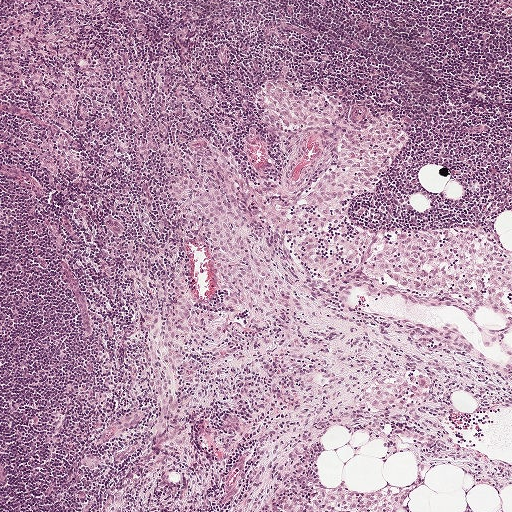
H&E-stained section of a sentinel lymph node (breast cancer), from a whole-slide image, viewed at about 5×: the field is about 1 mm across.
Question: Is any metastatic breast cancer visible in this crop?
Answer: Yes.
Tumour region outline (a closed clockwise path, crop pixels): (174, 155), (183, 156), (207, 170), (213, 178), (226, 183), (246, 206), (259, 256), (268, 269), (273, 269), (260, 298), (253, 298), (246, 292), (232, 303), (223, 300), (218, 292), (214, 246), (197, 234), (183, 214), (162, 200), (164, 193), (173, 185), (173, 172), (166, 160).
The annotated tumour makes up about 5% of the crop.